Question: 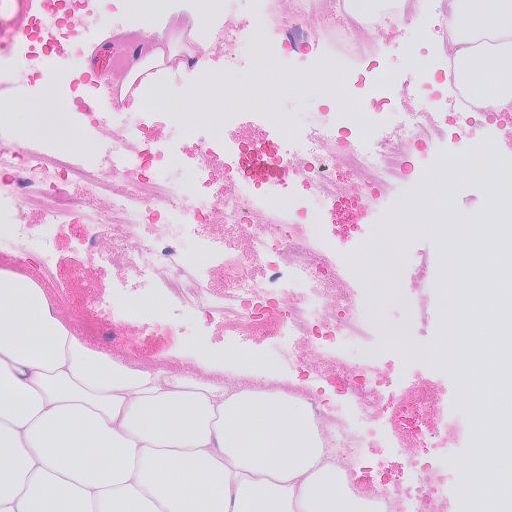
About what magnification does this crop show?

Choices:
 (A) about 20×
 (B) about 10×
 (C) about 2.5×
 (D) about 40×
 (E) about 5×

Answer: (A) about 20×
Lymph node section stained with H&E, from a whole-slide image of a breast-cancer sentinel node. Magnification about 20×, about 0.26 mm across the frame.